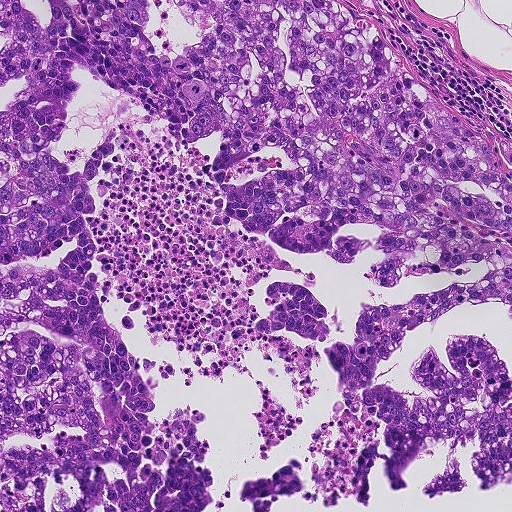
A 0.46-mm field of an H&E-stained sentinel lymph node from a breast-cancer patient (whole-slide image), shown at about 10×.
Question: Is there metastatic carcinoma in this field?
Answer: Yes.
Metastatic tumour outline, simplified to 23 points and listed clockwise in crop pixels (x, y): (0, 0), (336, 0), (511, 145), (511, 471), (258, 511), (252, 478), (307, 486), (322, 351), (490, 262), (269, 240), (330, 338), (272, 334), (313, 402), (245, 356), (304, 417), (265, 461), (258, 389), (106, 300), (139, 358), (194, 368), (137, 368), (186, 510), (0, 511).
About 85% of this field is tumour.